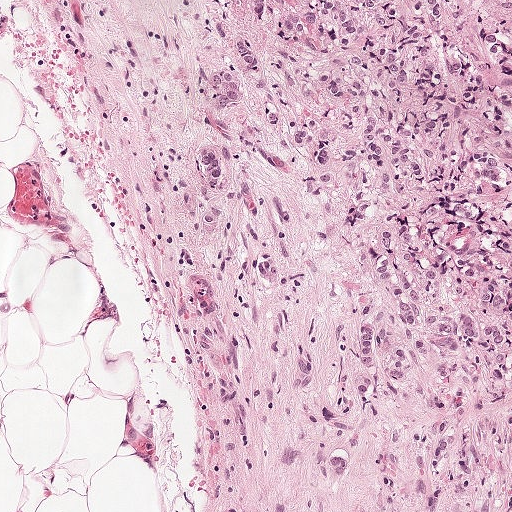
H&E-stained section of a sentinel lymph node (breast cancer), from a whole-slide image, viewed at about 10×: the field is about 0.5 mm across.
The outlined metastatic tumour's edge, as a closed clockwise path of 6 points: (0, 0), (511, 0), (511, 511), (185, 511), (128, 350), (62, 233).
Tumour covers about 85% of the frame.